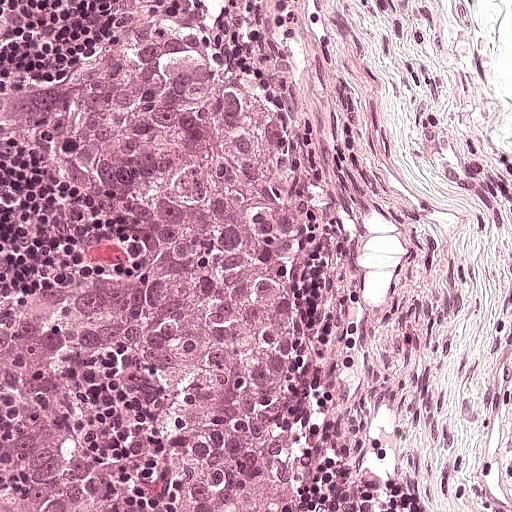
H&E-stained section of a sentinel lymph node (breast cancer), from a whole-slide image, viewed at about 20×: the field is about 0.25 mm across.
Metastatic tumour outline, simplified to 15 points and listed clockwise in crop pixels (x, y): (133, 28), (191, 31), (230, 51), (282, 92), (308, 136), (311, 484), (320, 511), (0, 511), (0, 327), (58, 286), (144, 270), (146, 254), (107, 192), (0, 127), (0, 83).
Tumour covers about 45% of the frame.